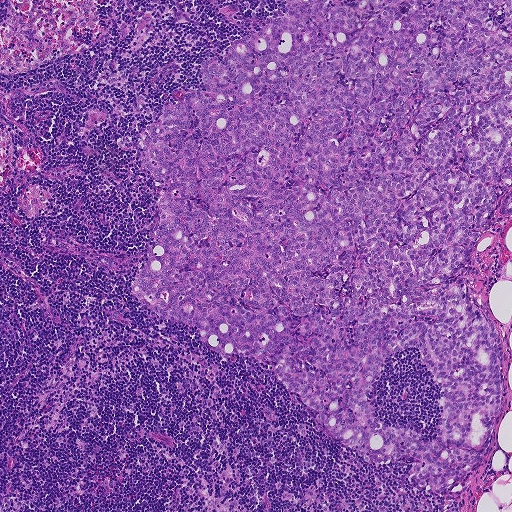
A 0.93-mm field of an H&E-stained sentinel lymph node from a breast-cancer patient (whole-slide image), shown at about 5×.
Outlines of two tumour regions, largest first (closed clockwise paths, crop pixels): region 1: (280, 0), (511, 0), (511, 214), (498, 207), (448, 280), (484, 283), (503, 356), (499, 423), (464, 493), (418, 490), (407, 476), (418, 462), (362, 460), (322, 432), (271, 361), (225, 359), (129, 290), (158, 194), (117, 140), (142, 135), (184, 90), (205, 91), (199, 63), (226, 55); region 2: (511, 253), (511, 281), (501, 278), (501, 268), (507, 261).
The annotated tumour makes up about 50% of the crop.